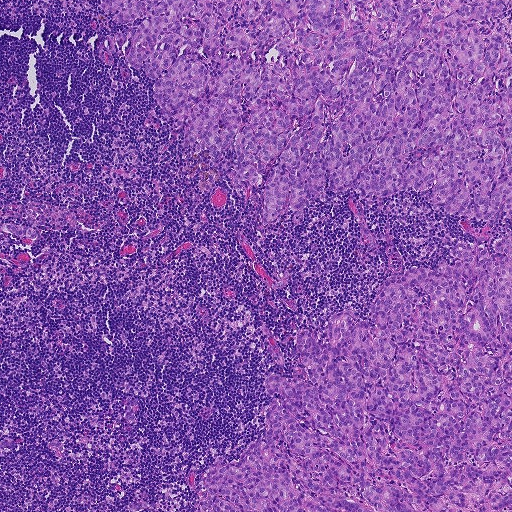
Lymph node section stained with H&E, from a whole-slide image of a breast-cancer sentinel node. Magnification about 5×, about 0.93 mm across the frame.
Question: Does this lymph node field contain metastatic tumour?
Answer: Yes.
Two metastatic tumour regions, each outlined as a closed clockwise path in crop pixels (x, y), largest first: region 1: (511, 0), (511, 224), (438, 213), (432, 188), (376, 201), (351, 187), (325, 189), (302, 224), (288, 206), (260, 226), (268, 170), (239, 198), (232, 146), (212, 166), (193, 159), (156, 80), (119, 47), (111, 65), (98, 59), (103, 39), (128, 25), (96, 3); region 2: (510, 229), (511, 511), (194, 511), (206, 466), (236, 463), (262, 433), (261, 406), (274, 396), (266, 371), (310, 382), (297, 348), (301, 329), (321, 345), (344, 309), (371, 325), (368, 305), (384, 280), (452, 266), (450, 246), (459, 242), (493, 252).
About 50% of this field is tumour.